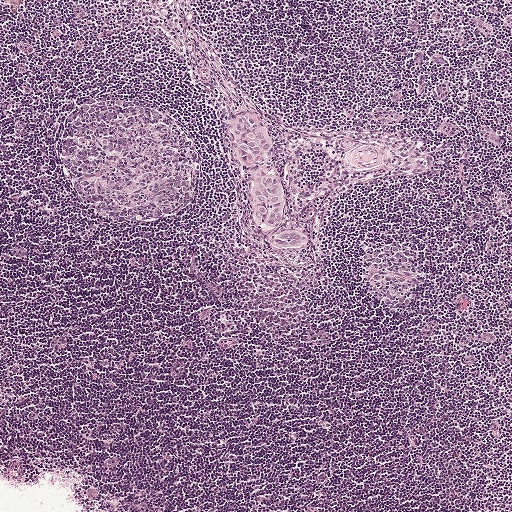
H&E-stained section of a sentinel lymph node (breast cancer), from a whole-slide image, viewed at about 5×: the field is about 1 mm across.
This field holds annotated metastatic tumour.
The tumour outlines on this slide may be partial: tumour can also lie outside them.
The outlined metastatic tumour's edge, as a closed clockwise path of 21 points: (244, 111), (249, 112), (268, 129), (273, 148), (268, 159), (268, 170), (277, 174), (286, 197), (283, 223), (276, 230), (292, 228), (308, 235), (307, 241), (299, 245), (282, 247), (272, 244), (254, 222), (250, 192), (238, 150), (231, 137), (232, 122).
Under 5% of the image area is annotated as tumour.